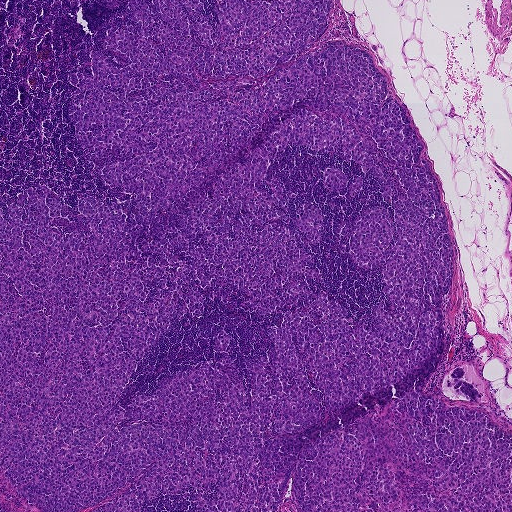
This is a crop of a whole-slide image: an H&E-stained breast-cancer sentinel lymph node section at roughly 2.5× magnification (the crop spans about 1.9 mm).
Boundaries of two metastatic tumour regions, simplified and listed clockwise, largest first: region 1: (334, 0), (310, 50), (369, 51), (409, 110), (455, 269), (424, 390), (511, 432), (511, 511), (194, 511), (190, 487), (0, 511), (0, 207), (43, 183), (66, 237), (85, 196), (141, 214), (75, 136), (71, 73), (131, 65), (102, 44), (143, 32), (131, 1), (215, 26); region 2: (459, 366), (465, 370), (465, 374), (461, 378), (477, 388), (482, 394), (482, 398), (480, 402), (477, 402), (459, 396), (453, 390), (452, 387), (454, 384), (452, 381), (452, 385), (449, 387), (446, 385), (445, 381), (448, 379), (453, 378), (450, 376), (453, 370).
Region 1 encloses two non-tumour holes totalling about 10% of its area.
The annotated tumour makes up about 70% of the crop.